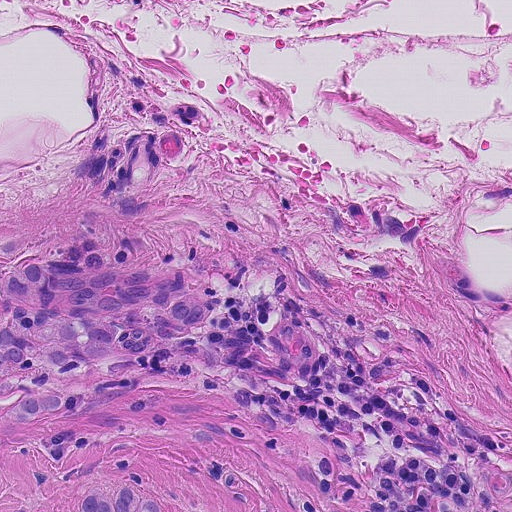
A 0.23-mm field of an H&E-stained sentinel lymph node from a breast-cancer patient (whole-slide image), shown at about 20×.
Two metastatic tumour regions, each outlined as a closed clockwise path in crop pixels (x, y), largest first: region 1: (101, 249), (202, 276), (216, 298), (217, 324), (154, 364), (118, 401), (0, 460), (0, 274), (50, 250); region 2: (140, 480), (158, 500), (164, 511), (12, 511), (18, 496), (68, 510), (86, 488), (117, 486).
Tumour covers about 10% of the frame.